Image:
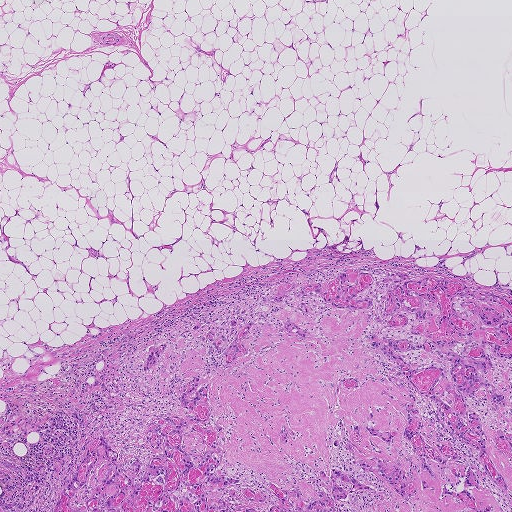
H&E-stained section of a sentinel lymph node (breast cancer), from a whole-slide image, viewed at about 2.5×: the field is about 1.9 mm across.
Question:
Which parts of this field are metastatic tumour?
Answer:
Metastatic tumour outline, simplified to 20 points and listed clockwise in crop pixels (x, y): (382, 268), (507, 298), (511, 511), (51, 511), (98, 435), (125, 463), (163, 453), (145, 428), (157, 415), (181, 417), (178, 394), (195, 377), (144, 374), (149, 347), (213, 319), (226, 348), (236, 333), (227, 324), (250, 318), (280, 283).
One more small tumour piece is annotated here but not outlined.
About 30% of this field is tumour.